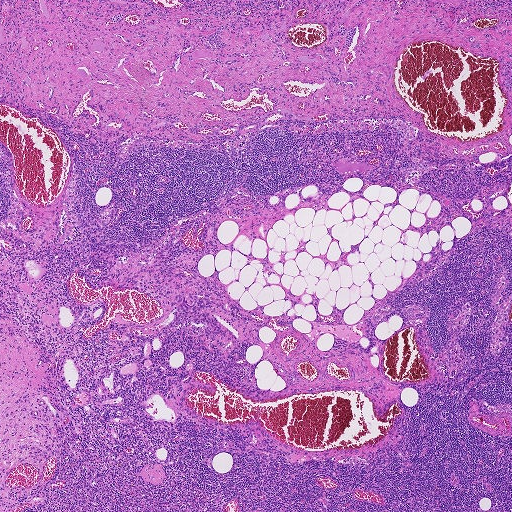
Lymph node section stained with H&E, from a whole-slide image of a breast-cancer sentinel node. Magnification about 2.5×, about 1.9 mm across the frame.